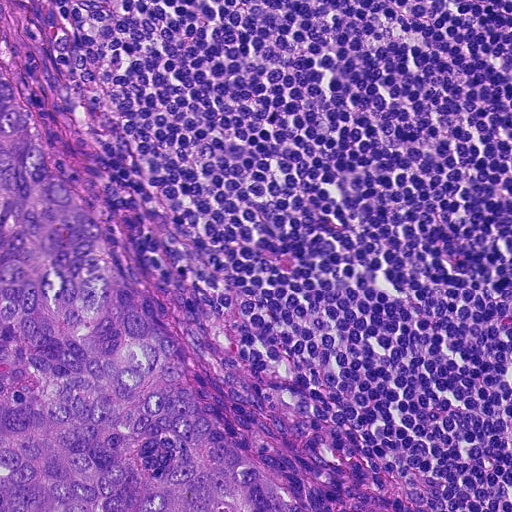
Lymph node section stained with H&E, from a whole-slide image of a breast-cancer sentinel node. Magnification about 20×, about 0.23 mm across the frame.
Question: Describe where the metastatic carcinoma lies in this crop.
Answer: Metastatic tumour outline, simplified to 8 points and listed clockwise in crop pixels (x, y): (0, 24), (42, 116), (52, 166), (84, 185), (157, 328), (229, 398), (405, 511), (0, 511).
The annotated tumour makes up about 25% of the crop.